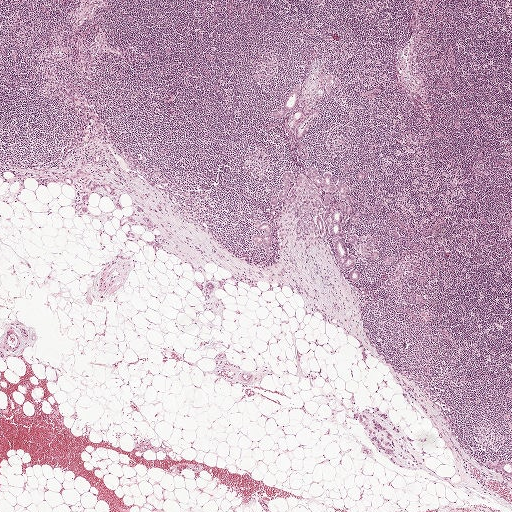
H&E-stained section of a sentinel lymph node (breast cancer), from a whole-slide image, viewed at about 2.5×: the field is about 2.0 mm across.
Outlines of the eight largest metastatic tumour regions, each a closed clockwise path in crop pixels (x, y), largest first: region 1: (311, 167), (331, 174), (334, 184), (342, 180), (349, 183), (360, 220), (356, 226), (349, 226), (349, 231), (359, 239), (358, 244), (346, 243), (356, 258), (359, 280), (351, 280), (335, 263), (326, 234), (300, 241), (294, 236), (293, 221), (284, 212), (280, 226), (273, 234), (274, 256), (268, 256), (253, 245), (252, 232), (260, 231), (254, 224), (256, 219), (277, 226), (279, 210), (270, 203), (275, 195), (280, 204), (284, 172), (303, 172); region 2: (310, 79), (311, 82), (323, 90), (323, 96), (318, 98), (316, 103), (310, 105), (299, 120), (291, 127), (288, 127), (287, 124), (301, 101), (306, 97), (306, 93), (310, 88), (307, 82); region 3: (296, 82), (300, 84), (300, 89), (294, 112), (279, 120), (271, 116), (282, 106); region 4: (318, 107), (320, 109), (307, 129), (303, 139), (298, 141), (293, 136), (294, 128), (298, 121); region 5: (490, 461), (497, 461), (508, 463), (511, 462), (511, 482), (504, 478), (492, 470), (490, 469), (488, 462); region 6: (363, 234), (366, 236), (367, 235), (369, 235), (372, 238), (372, 241), (371, 245), (368, 247), (363, 247), (368, 251), (368, 254), (367, 255), (360, 253), (357, 254), (356, 253), (356, 247), (358, 244), (362, 242), (361, 237); region 7: (323, 73), (330, 74), (333, 78), (332, 93), (330, 94), (325, 92), (324, 86), (321, 85), (322, 78), (321, 76); region 8: (299, 141), (302, 141), (308, 149), (308, 156), (307, 159), (304, 159), (300, 157), (297, 152), (297, 146).
Region 8 encloses a non-tumour hole of about 20% of its area.
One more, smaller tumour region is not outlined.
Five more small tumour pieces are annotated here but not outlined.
About 5% of the image area is annotated as tumour.